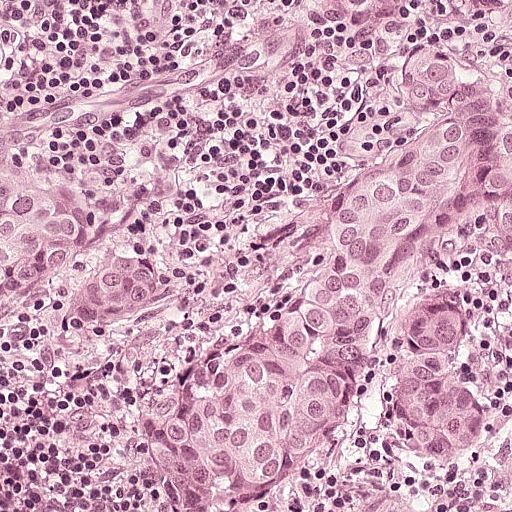
H&E-stained section of a sentinel lymph node (breast cancer), from a whole-slide image, viewed at about 20×: the field is about 0.25 mm across.
Metastatic tumour is annotated in this field.
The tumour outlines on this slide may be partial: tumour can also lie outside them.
Outlines of two tumour regions, largest first (closed clockwise paths, crop pixels): region 1: (511, 0), (511, 511), (452, 511), (336, 438), (289, 511), (184, 511), (176, 502), (186, 416), (233, 320), (386, 102), (372, 68), (318, 30), (304, 2); region 2: (0, 110), (22, 132), (74, 152), (124, 184), (182, 254), (163, 277), (142, 320), (115, 346), (68, 330), (24, 356), (4, 356).
The annotated tumour makes up about 55% of the crop.